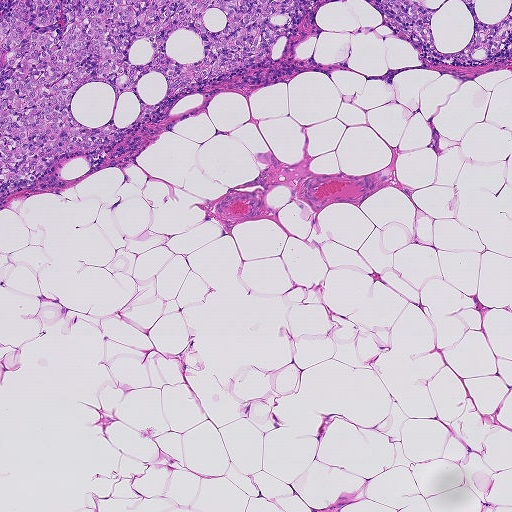
H&E-stained section of a sentinel lymph node (breast cancer), from a whole-slide image, viewed at about 5×: the field is about 0.93 mm across.
Two metastatic tumour regions, each outlined as a closed clockwise path in crop pixels (x, y), largest first: region 1: (0, 0), (316, 0), (266, 56), (191, 86), (107, 145), (59, 157), (35, 181), (0, 187); region 2: (390, 0), (511, 0), (511, 28), (505, 44), (494, 53), (466, 59), (452, 58), (427, 45), (397, 15).
About 15% of the image area is annotated as tumour.